Question: 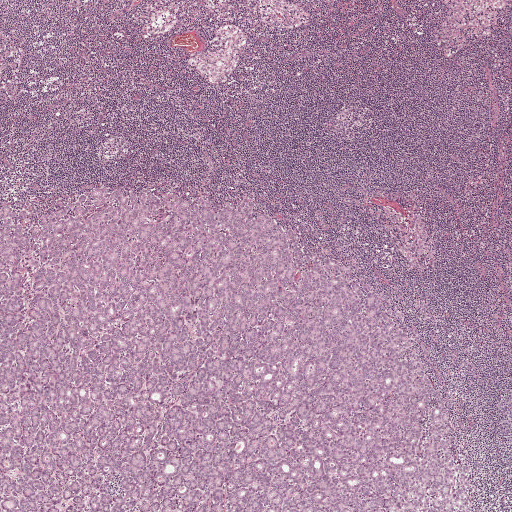
At roughly what magnification is this field shown?

Choices:
 (A) about 10×
 (B) about 20×
 (C) about 5×
 (D) about 2.5×
 (E) about 40×

Answer: (D) about 2.5×
H&E-stained section of a sentinel lymph node (breast cancer), from a whole-slide image, viewed at about 2.5×: the field is about 2.0 mm across.
Metastatic tumour outline, simplified to 10 points and listed clockwise in crop pixels (x, y): (110, 186), (249, 198), (305, 247), (368, 276), (399, 311), (451, 408), (475, 510), (0, 511), (0, 206), (40, 213).
The annotated tumour makes up about 50% of the crop.